Question: 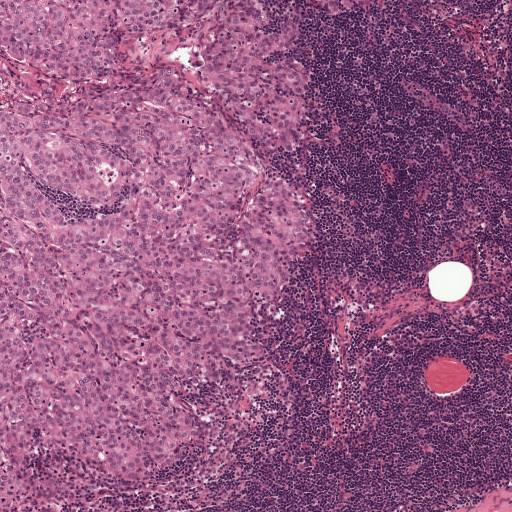
At roughly what magnification is this field shown?

Choices:
 (A) about 20×
 (B) about 10×
 (C) about 2.5×
 (D) about 40×
 (E) about 5×

Answer: (E) about 5×
A 1-mm field of an H&E-stained sentinel lymph node from a breast-cancer patient (whole-slide image), shown at about 5×.
The outlined metastatic tumour's edge, as a closed clockwise path of 15 points: (0, 0), (301, 0), (320, 140), (274, 154), (320, 227), (261, 362), (250, 376), (201, 389), (189, 402), (202, 437), (150, 480), (117, 485), (37, 446), (36, 504), (0, 511).
The annotated tumour makes up about 50% of the crop.